Question: 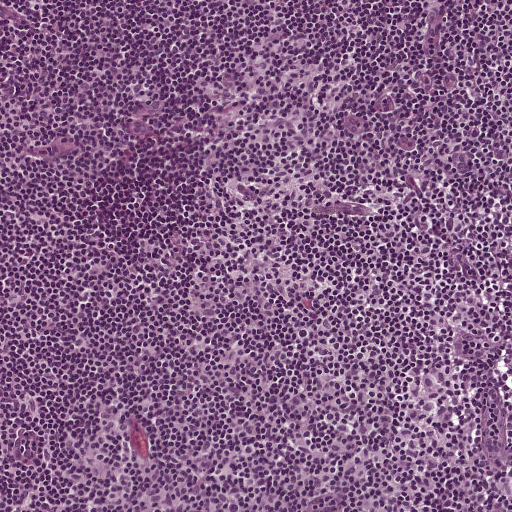
About what magnification does this crop show?

Choices:
 (A) about 40×
 (B) about 2.5×
 (C) about 20×
 (D) about 10×
 (E) about 5×

Answer: (D) about 10×
Lymph node section stained with H&E, from a whole-slide image of a breast-cancer sentinel node. Magnification about 10×, about 0.5 mm across the frame.